Image:
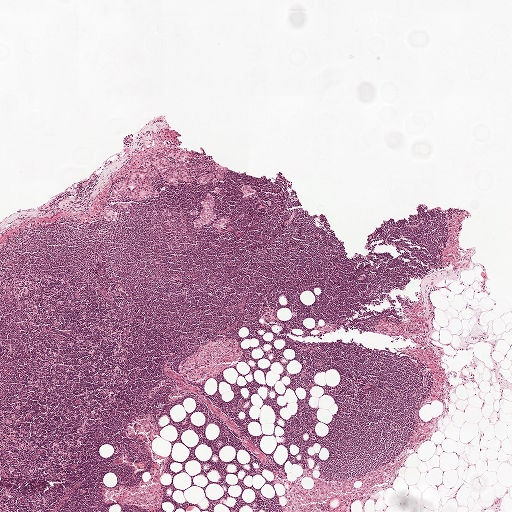
This is a crop of a whole-slide image: an H&E-stained breast-cancer sentinel lymph node section at roughly 2.5× magnification (the crop spans about 2.0 mm).
Question:
Is any metastatic breast cancer visible in this crop?
Answer:
Yes.
Five metastatic tumour regions, each outlined as a closed clockwise path in crop pixels (x, y), largest first: region 1: (175, 148), (191, 153), (191, 158), (189, 163), (186, 163), (190, 177), (191, 178), (191, 183), (178, 180), (178, 184), (175, 185), (168, 183), (160, 173), (160, 168), (152, 164), (151, 167), (159, 176), (150, 177), (153, 190), (157, 192), (158, 196), (136, 200), (127, 194), (126, 192), (122, 197), (115, 200), (109, 198), (114, 183), (122, 180), (124, 177), (132, 172), (142, 169), (146, 155), (155, 151), (161, 152), (174, 164), (175, 160), (165, 153), (165, 149); region 2: (209, 193), (213, 196), (215, 204), (213, 210), (216, 218), (209, 224), (195, 226), (193, 224), (193, 222), (201, 214), (202, 209), (201, 201); region 3: (218, 166), (227, 167), (227, 173), (223, 174), (224, 180), (223, 181), (220, 181), (213, 178), (208, 180), (206, 184), (204, 184), (200, 184), (197, 182), (199, 178), (203, 175), (210, 173), (216, 173), (215, 171), (217, 170); region 4: (106, 206), (108, 206), (113, 208), (117, 213), (115, 221), (112, 221), (106, 219), (104, 216), (103, 214); region 5: (220, 216), (223, 216), (230, 218), (228, 223), (225, 223), (226, 228), (223, 230), (218, 229), (214, 224), (214, 222), (218, 220).
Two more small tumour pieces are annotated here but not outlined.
The annotated tumour makes up under 5% of the crop.